Question: 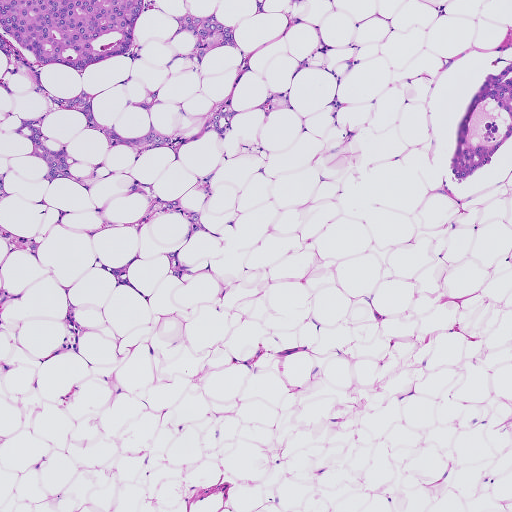
Which magnification is this H&E lymph node field most likely shown at?

Choices:
 (A) about 20×
 (B) about 10×
 (C) about 40×
 (D) about 5×
 (E) about 2.5×

Answer: (D) about 5×
Lymph node section stained with H&E, from a whole-slide image of a breast-cancer sentinel node. Magnification about 5×, about 0.93 mm across the frame.
Outlines of six tumour regions, largest first (closed clockwise paths, crop pixels): region 1: (0, 0), (146, 0), (129, 53), (90, 66), (82, 73), (55, 63), (37, 67), (23, 56), (0, 49); region 2: (511, 62), (511, 134), (477, 171), (457, 180), (449, 169), (460, 123), (488, 73), (503, 72); region 3: (182, 0), (185, 0), (190, 11), (199, 17), (204, 19), (215, 12), (216, 17), (225, 25), (236, 27), (235, 32), (240, 48), (236, 48), (231, 46), (220, 47), (209, 51), (200, 63), (196, 59), (180, 56), (168, 67), (170, 62), (176, 52), (188, 51), (192, 48), (194, 43), (195, 37), (186, 31), (168, 43), (177, 28), (176, 22), (170, 16), (182, 14), (185, 10); region 4: (134, 179), (151, 187), (161, 199), (176, 200), (180, 206), (198, 213), (199, 228), (185, 246), (179, 251), (178, 259), (183, 274), (177, 277), (170, 274), (168, 251), (183, 247), (190, 233), (187, 219), (180, 212), (168, 210), (151, 203), (147, 196), (139, 194), (131, 186); region 5: (0, 172), (6, 173), (5, 188), (8, 194), (0, 209); region 6: (114, 268), (122, 268), (125, 274), (115, 277), (109, 272).
One more annotated tumour region covers under 5% of the frame and lies mostly in its top left.
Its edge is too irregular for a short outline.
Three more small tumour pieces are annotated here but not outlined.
The annotated tumour makes up about 10% of the crop.